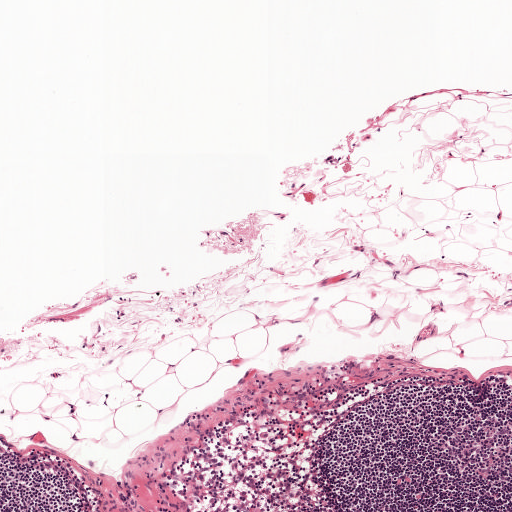
H&E-stained section of a sentinel lymph node (breast cancer), from a whole-slide image, viewed at about 5×: the field is about 1 mm across.
Metastatic tumour outline, simplified to 13 points and listed clockwise in crop pixels (x, y): (332, 155), (335, 155), (336, 158), (341, 157), (341, 160), (338, 163), (336, 163), (333, 162), (332, 164), (328, 163), (325, 164), (324, 160), (328, 157).
Tumour covers under 5% of the frame.